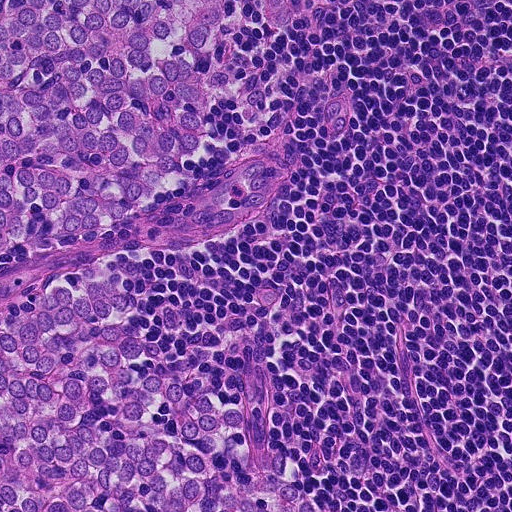
H&E-stained section of a sentinel lymph node (breast cancer), from a whole-slide image, viewed at about 20×: the field is about 0.23 mm across.
Question: Is any metastatic breast cancer visible in this crop?
Answer: Yes.
Outlines of two tumour regions, largest first (closed clockwise paths, crop pixels): region 1: (0, 0), (234, 0), (206, 128), (128, 226), (118, 256), (176, 370), (258, 420), (280, 476), (345, 511), (0, 511); region 2: (256, 0), (318, 0), (314, 9), (290, 30), (258, 30).
Tumour covers about 40% of the frame.